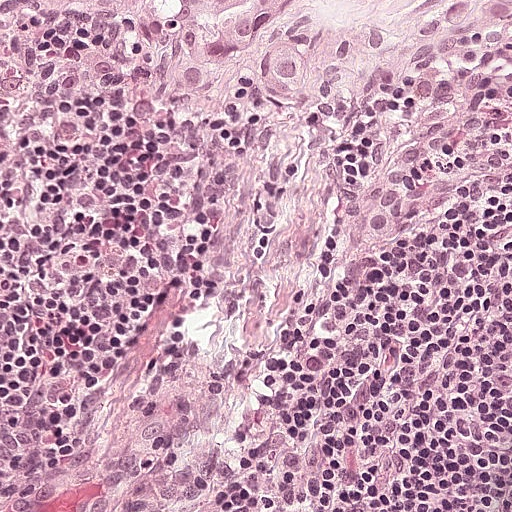
A 0.25-mm field of an H&E-stained sentinel lymph node from a breast-cancer patient (whole-slide image), shown at about 20×.
Outlines of two tumour regions, largest first (closed clockwise paths, crop pixels): region 1: (158, 0), (299, 0), (296, 16), (285, 18), (275, 28), (242, 82), (203, 108), (168, 108), (159, 103), (152, 90), (161, 55); region 2: (436, 0), (511, 0), (511, 28), (500, 32), (484, 44), (476, 60), (465, 72), (428, 89), (396, 97), (389, 94), (390, 82).
About 5% of this field is tumour.